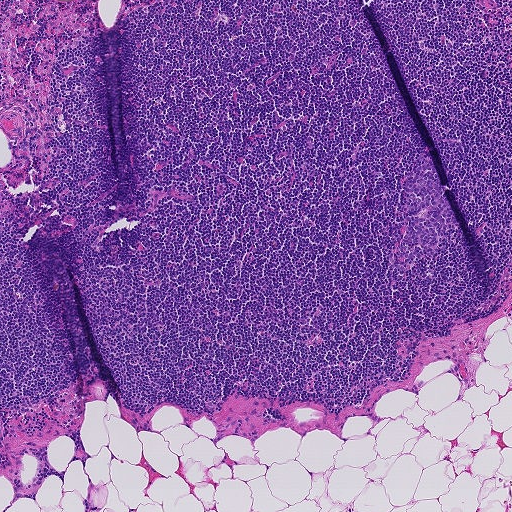
Lymph node section stained with H&E, from a whole-slide image of a breast-cancer sentinel node. Magnification about 5×, about 0.93 mm across the frame.